H&E-stained section of a sentinel lymph node (breast cancer), from a whole-slide image, viewed at about 5×: the field is about 1 mm across.
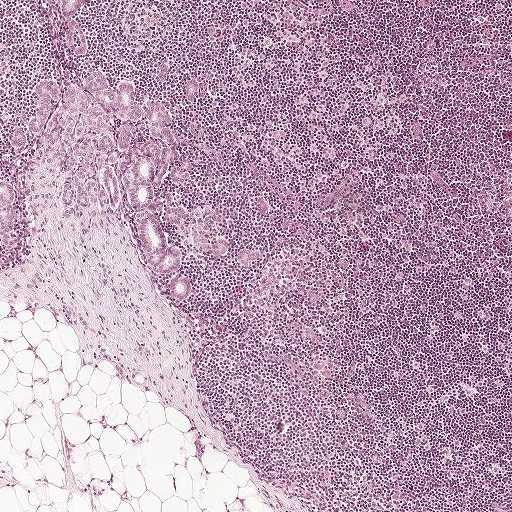
Outlines of eight tumour regions, largest first (closed clockwise paths, crop pixels): region 1: (93, 71), (132, 85), (138, 106), (170, 103), (191, 178), (168, 189), (186, 224), (162, 223), (190, 298), (172, 297), (142, 262), (124, 204), (72, 219), (38, 160), (18, 206), (21, 244), (1, 244), (0, 181), (27, 184), (30, 156), (11, 143), (20, 126), (32, 146), (38, 81); region 2: (198, 206), (204, 209), (206, 206), (210, 206), (216, 214), (216, 220), (212, 227), (206, 231), (198, 230), (207, 240), (207, 246), (205, 248), (190, 243), (186, 245), (183, 244), (183, 231), (196, 221), (194, 212); region 3: (74, 18), (87, 35), (87, 50), (85, 55), (79, 56), (70, 52), (66, 40), (66, 29), (70, 20); region 4: (58, 0), (83, 0), (76, 16), (71, 19), (66, 19), (59, 11); region 5: (242, 248), (257, 249), (260, 252), (259, 258), (251, 261), (247, 265), (240, 263), (237, 256); region 6: (219, 239), (227, 240), (228, 244), (227, 249), (218, 259), (213, 258), (212, 244); region 7: (191, 78), (196, 78), (198, 84), (198, 91), (191, 99), (187, 98), (186, 97), (186, 93), (185, 89), (186, 83); region 8: (162, 63), (168, 66), (168, 73), (165, 81), (161, 80), (160, 80), (160, 77), (158, 76), (158, 73), (160, 70), (160, 64).
Region 3 encloses a non-tumour hole of about 20% of its area.
About 10% of this field is tumour.